Question: 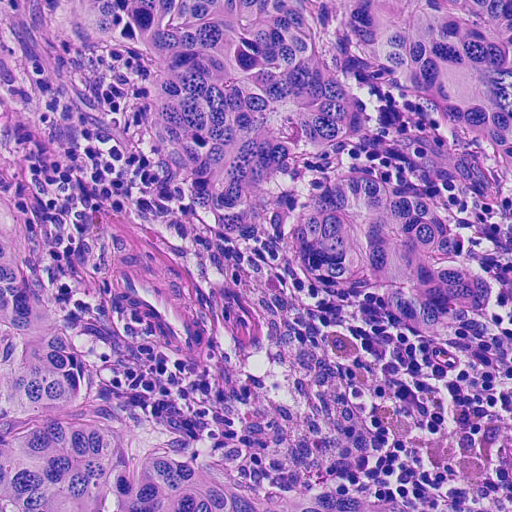
H&E-stained section of a sentinel lymph node (breast cancer), from a whole-slide image, viewed at about 20×: the field is about 0.23 mm across.
About how much of this crop is taken up by metastatic carcinoma?

Choices:
 (A) none: no tumour is outlined
 (B) about 25% to 45%
 (C) about 10% to 20%
 (D) about 5% or less
 (E) about 50% or more

Answer: (B) about 25% to 45%
Boundaries of two metastatic tumour regions, simplified and listed clockwise, largest first: region 1: (78, 0), (453, 0), (510, 32), (511, 178), (434, 103), (394, 88), (354, 94), (364, 112), (346, 148), (347, 168), (413, 188), (461, 245), (511, 268), (511, 318), (478, 340), (429, 338), (367, 297), (222, 239), (152, 138), (148, 62); region 2: (0, 188), (24, 208), (36, 280), (75, 338), (87, 370), (79, 404), (143, 435), (178, 428), (244, 490), (278, 492), (346, 477), (375, 495), (366, 511), (0, 511).
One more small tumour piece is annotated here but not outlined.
About 45% of the field is tumour.